Image:
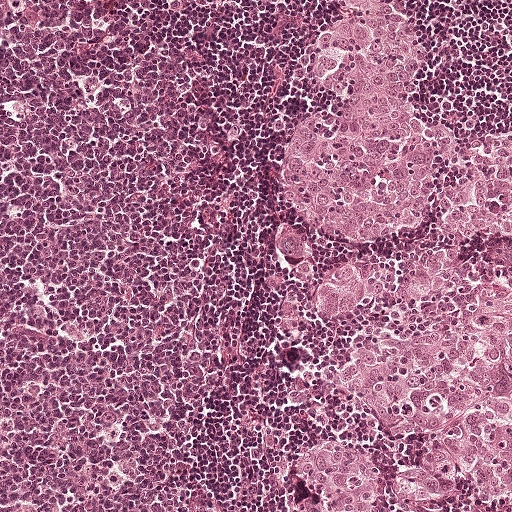
Lymph node section stained with H&E, from a whole-slide image of a breast-cancer sentinel node. Magnification about 10×, about 0.5 mm across the frame.
Question:
Does this lymph node field contain metastatic tumour?
Answer:
Yes.
The outlined metastatic tumour's edge, as a closed clockwise path of 14 points: (400, 0), (439, 100), (463, 116), (511, 118), (511, 511), (272, 511), (288, 484), (296, 402), (272, 340), (268, 224), (281, 141), (321, 96), (304, 58), (318, 4).
Tumour covers about 40% of the frame.